Question: 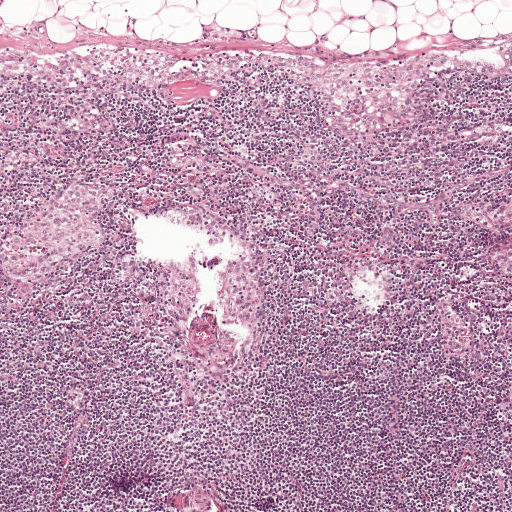
Which magnification is this H&E lymph node field most likely shown at?

Choices:
 (A) about 10×
 (B) about 5×
 (C) about 40×
 (D) about 20×
 (E) about 2.5×

Answer: (B) about 5×
This is a crop of a whole-slide image: an H&E-stained breast-cancer sentinel lymph node section at roughly 5× magnification (the crop spans about 1 mm).